This is a crop of a whole-slide image: an H&E-stained breast-cancer sentinel lymph node section at roughly 10× magnification (the crop spans about 0.5 mm).
Question: 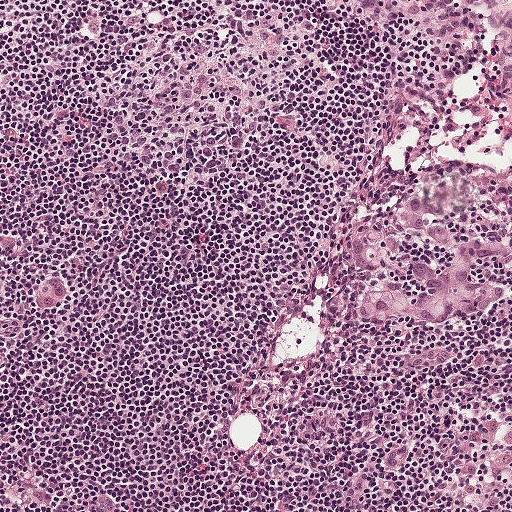
Roughly what share of this field is metastatic tumour?

Choices:
 (A) about 5% or less
 (B) about 50% or more
 (C) none: no tumour is outlined
 (D) about 10% to 20%
 (E) about 25% to 45%

Answer: (A) about 5% or less
About 5% of the field is tumour.
Metastatic tumour outline, simplified to 19 points and listed clockwise in crop pixels (x, y): (447, 195), (456, 232), (483, 234), (511, 246), (511, 259), (480, 258), (484, 276), (511, 282), (511, 294), (490, 312), (446, 321), (413, 315), (383, 321), (360, 312), (364, 276), (346, 238), (378, 214), (396, 214), (412, 196).